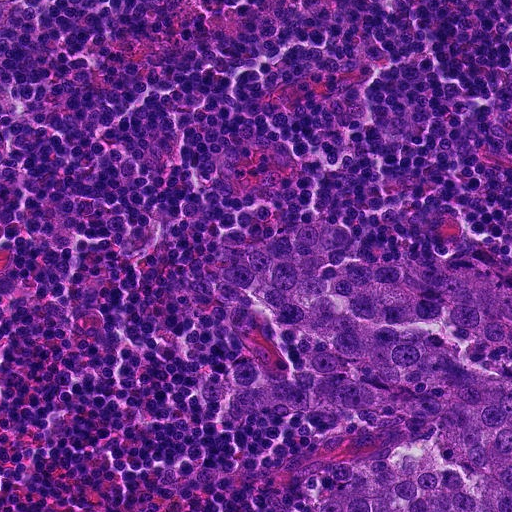
A 0.23-mm field of an H&E-stained sentinel lymph node from a breast-cancer patient (whole-slide image), shown at about 20×.
Question: Where is the metastatic tumour in this field? Give each region's outline as (x, y) pixel points.
Answer: One metastatic tumour region; its boundary, reduced to 21 corners and listed clockwise: (292, 226), (348, 230), (352, 258), (468, 262), (511, 282), (511, 511), (312, 511), (318, 481), (338, 460), (392, 442), (408, 468), (410, 428), (327, 410), (242, 419), (200, 406), (204, 378), (227, 362), (320, 348), (292, 340), (222, 279), (241, 256).
About 25% of the image area is annotated as tumour.